Question: 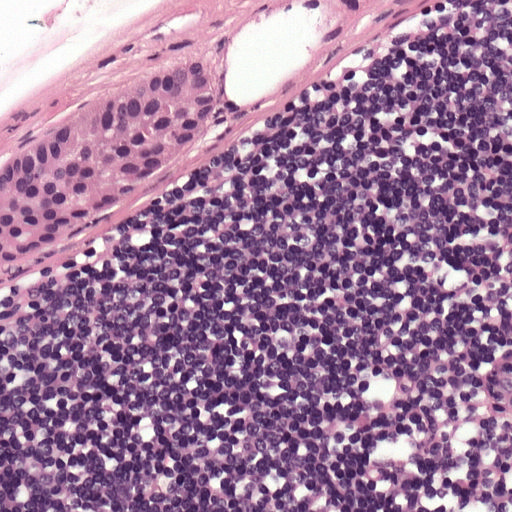
About what magnification does this crop show?

Choices:
 (A) about 40×
 (B) about 2.5×
 (C) about 10×
 (D) about 20×
 (E) about 5×

Answer: (D) about 20×
A 0.25-mm field of an H&E-stained sentinel lymph node from a breast-cancer patient (whole-slide image), shown at about 20×.
One metastatic tumour region; its boundary, reduced to 9 corners and listed clockwise: (197, 55), (214, 68), (209, 130), (106, 214), (15, 269), (0, 266), (0, 165), (20, 142), (136, 61).
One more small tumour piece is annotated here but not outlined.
About 10% of the image area is annotated as tumour.